Lymph node section stained with H&E, from a whole-slide image of a breast-cancer sentinel node. Magnification about 10×, about 0.46 mm across the frame.
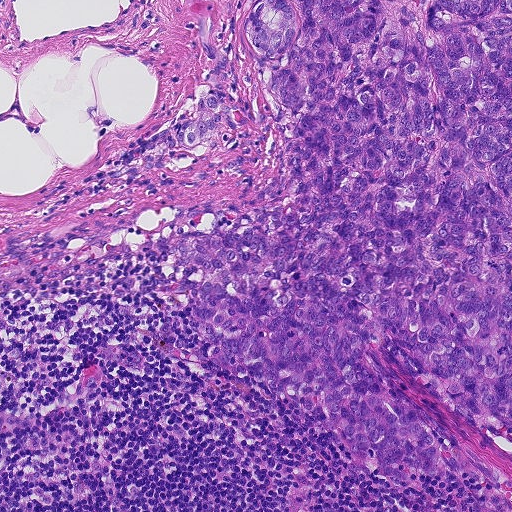
Tumour region outline (a closed clockwise path, crop pixels): (511, 0), (511, 431), (362, 350), (488, 483), (371, 474), (341, 432), (315, 432), (327, 405), (214, 364), (168, 288), (185, 214), (215, 208), (209, 227), (284, 186), (281, 66), (244, 34), (260, 1).
About 45% of the image area is annotated as tumour.